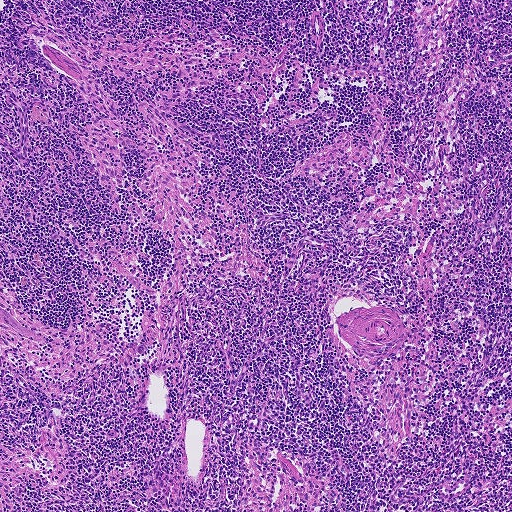
A 0.93-mm field of an H&E-stained sentinel lymph node from a breast-cancer patient (whole-slide image), shown at about 5×.
Question: Is there metastatic carcinoma in this field?
Answer: No, this field holds no outlined metastasis.